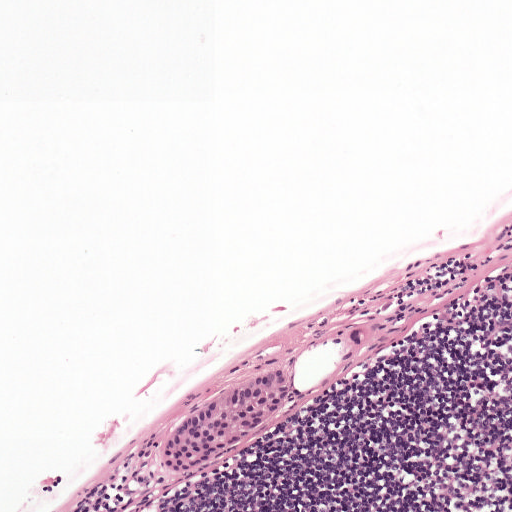
This is a crop of a whole-slide image: an H&E-stained breast-cancer sentinel lymph node section at roughly 10× magnification (the crop spans about 0.5 mm).
One metastatic tumour region; its boundary, reduced to 10 corners and listed clockwise: (280, 366), (288, 373), (286, 404), (234, 446), (188, 473), (164, 469), (159, 454), (174, 430), (191, 410), (249, 370).
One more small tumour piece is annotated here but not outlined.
About 5% of the image area is annotated as tumour.